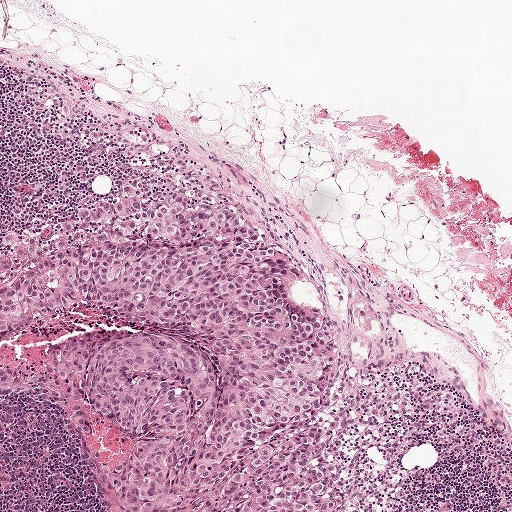
A 1-mm field of an H&E-stained sentinel lymph node from a breast-cancer patient (whole-slide image), shown at about 5×.
One metastatic tumour region; its boundary, reduced to 8 corners and listed clockwise: (126, 183), (226, 197), (311, 270), (345, 330), (360, 474), (391, 511), (0, 511), (0, 240).
The annotated tumour makes up about 40% of the crop.